Image:
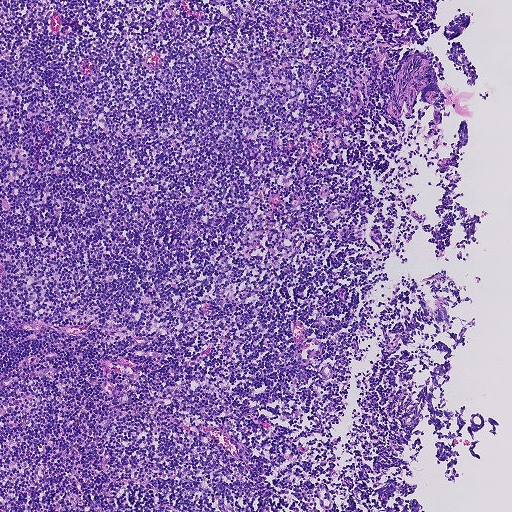
A 0.93-mm field of an H&E-stained sentinel lymph node from a breast-cancer patient (whole-slide image), shown at about 5×.
Question:
Does this lymph node field contain metastatic tumour?
Answer:
No. No metastatic tumour is outlined in this field.